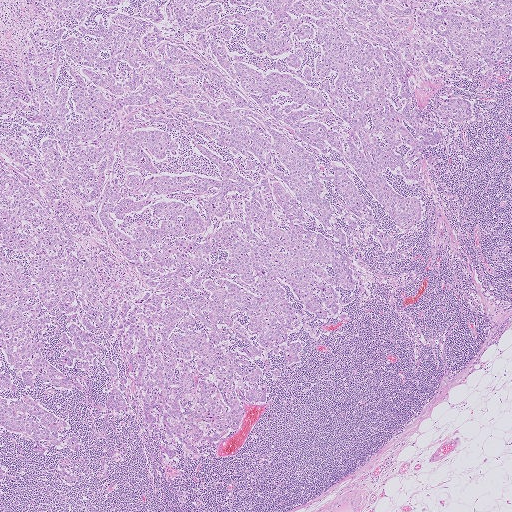
Lymph node section stained with H&E, from a whole-slide image of a breast-cancer sentinel node. Magnification about 2.5×, about 2.0 mm across the frame.
Boundaries of three metastatic tumour regions, simplified and listed clockwise, largest first: region 1: (0, 0), (511, 0), (511, 77), (480, 97), (428, 160), (422, 224), (395, 255), (356, 260), (378, 278), (205, 468), (162, 472), (154, 431), (138, 416), (77, 399), (59, 407), (82, 444), (77, 453), (39, 453), (0, 420); region 2: (0, 446), (13, 472), (7, 491), (0, 497); region 3: (64, 471), (73, 474), (76, 477), (76, 482), (71, 483), (62, 480), (60, 474).
About 65% of this field is tumour.